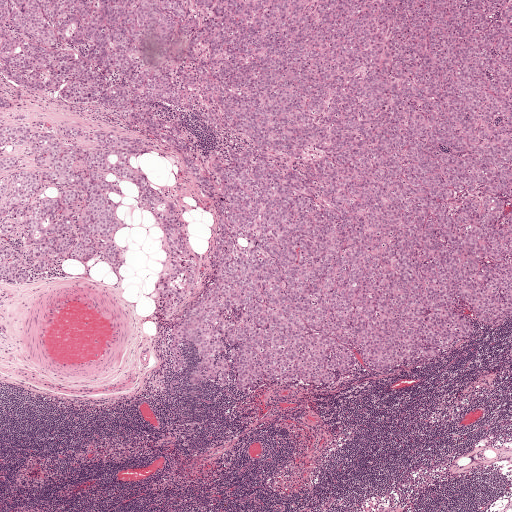
Lymph node section stained with H&E, from a whole-slide image of a breast-cancer sentinel node. Magnification about 2.5×, about 2.0 mm across the frame.
One metastatic tumour region; its boundary, reduced to 19 corners and listed clockwise: (0, 0), (511, 0), (511, 323), (389, 378), (359, 361), (326, 387), (192, 387), (200, 351), (184, 343), (173, 374), (153, 296), (166, 263), (158, 218), (125, 179), (109, 197), (123, 263), (63, 259), (27, 285), (0, 283).
About 65% of this field is tumour.